Question: 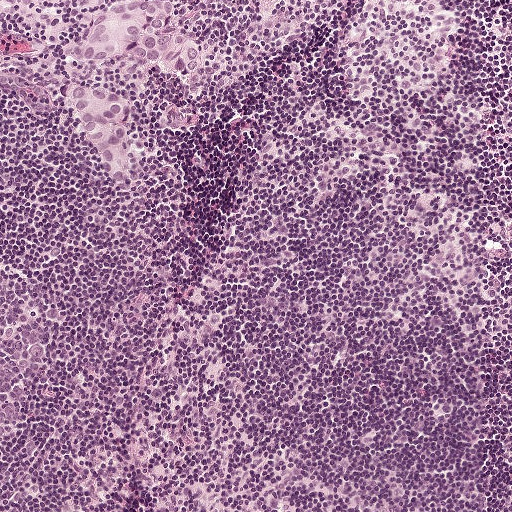
Lymph node section stained with H&E, from a whole-slide image of a breast-cancer sentinel node. Magnification about 10×, about 0.5 mm across the frame.
About how much of this crop is taken up by metastatic carcinoma?

Choices:
 (A) about 10% to 20%
 (B) about 5% or less
 (C) about 25% to 45%
 (D) none: no tumour is outlined
 (E) about 50% or more

Answer: (B) about 5% or less
About 5% of the field is tumour.
Boundaries of two metastatic tumour regions, simplified and listed clockwise, largest first: region 1: (140, 0), (172, 0), (174, 30), (192, 37), (200, 49), (196, 70), (184, 77), (173, 77), (161, 68), (128, 56), (109, 65), (87, 62), (84, 59), (83, 44), (89, 27), (120, 4); region 2: (60, 82), (113, 92), (128, 102), (127, 141), (128, 169), (124, 183), (118, 183), (108, 178), (93, 152), (89, 138), (77, 122), (70, 104), (54, 92).